Question: 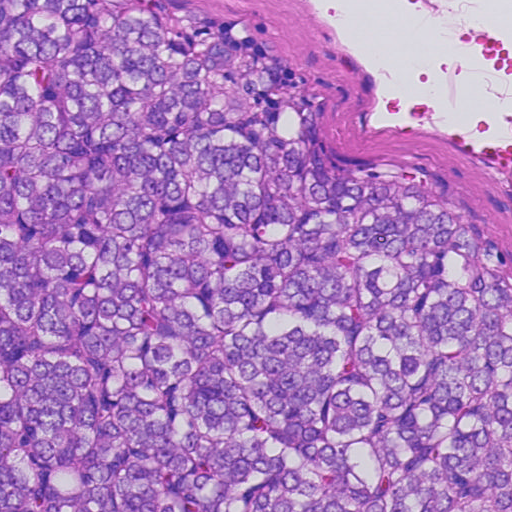
Lymph node section stained with H&E, from a whole-slide image of a breast-cancer sentinel node. Magnification about 20×, about 0.23 mm across the frame.
Roughly what share of this field is metastatic tumour?

Choices:
 (A) about 10% to 20%
 (B) about 25% to 45%
 (C) about 50% or more
 (D) about 5% or less
 (E) none: no tumour is outlined

Answer: (C) about 50% or more
About 85% of the field is tumour.
One metastatic tumour region; its boundary, reduced to 11 corners and listed clockwise: (0, 0), (139, 0), (250, 40), (296, 82), (334, 164), (392, 163), (420, 176), (470, 212), (510, 264), (511, 511), (0, 511).